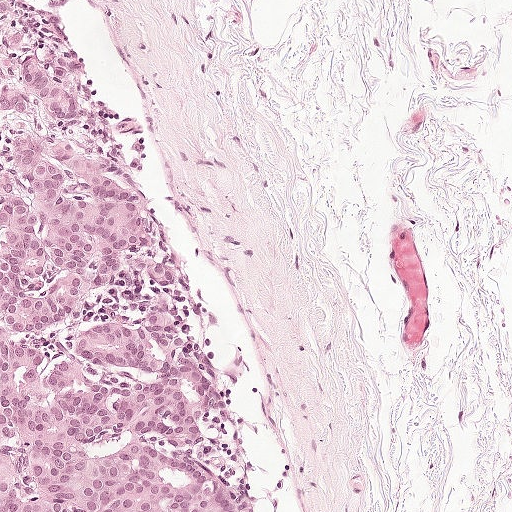
Lymph node section stained with H&E, from a whole-slide image of a breast-cancer sentinel node. Magnification about 10×, about 0.5 mm across the frame.
One metastatic tumour region; its boundary, reduced to 14 corners and listed clockwise: (0, 0), (46, 0), (32, 8), (58, 28), (122, 152), (132, 196), (174, 250), (180, 329), (232, 407), (202, 433), (208, 451), (197, 460), (237, 511), (0, 511).
About 30% of this field is tumour.